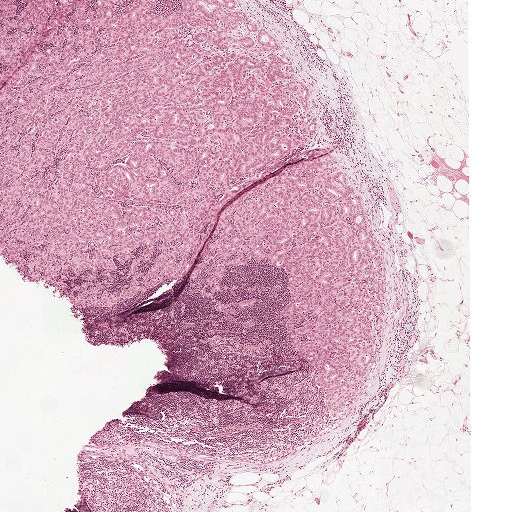
A 2.0-mm field of an H&E-stained sentinel lymph node from a breast-cancer patient (whole-slide image), shown at about 2.5×.
Metastatic tumour is annotated in this field.
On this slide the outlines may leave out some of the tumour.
Boundaries of two metastatic tumour regions, simplified and listed clockwise, largest first: region 1: (156, 0), (159, 16), (181, 10), (179, 0), (235, 0), (272, 30), (299, 81), (315, 87), (319, 131), (208, 203), (160, 284), (75, 308), (0, 253), (0, 100), (91, 1), (124, 9); region 2: (319, 162), (351, 182), (378, 242), (382, 276), (369, 380), (351, 416), (336, 421), (292, 351), (284, 318), (286, 276), (246, 252), (241, 241), (248, 212), (267, 186).
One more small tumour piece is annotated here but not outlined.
The annotated tumour makes up about 35% of the crop.